Question: 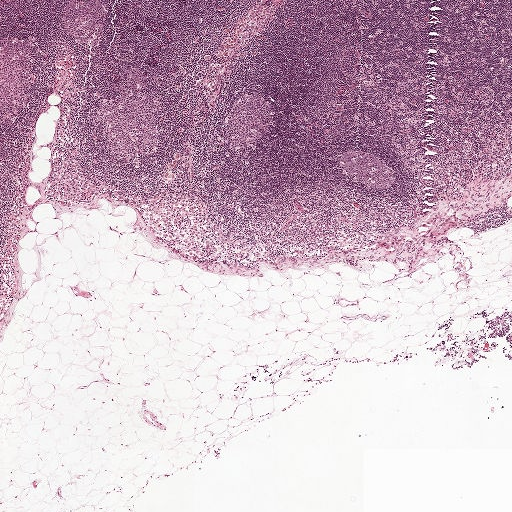
This is a crop of a whole-slide image: an H&E-stained breast-cancer sentinel lymph node section at roughly 2.5× magnification (the crop spans about 2.0 mm).
About how much of this crop is taken up by metastatic carcinoma?

Choices:
 (A) about 5% or less
 (B) about 10% to 20%
 (C) about 25% to 45%
 (D) none: no tumour is outlined
 (E) about 50% or more

Answer: (A) about 5% or less
The outlined metastatic tumour's edge, as a closed clockwise path of 10 points: (436, 212), (439, 214), (439, 218), (436, 223), (425, 227), (421, 227), (421, 222), (424, 219), (431, 216), (435, 214).
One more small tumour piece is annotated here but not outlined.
Under 5% of the field is tumour.